Lymph node section stained with H&E, from a whole-slide image of a breast-cancer sentinel node. Magnification about 10×, about 0.46 mm across the frame.
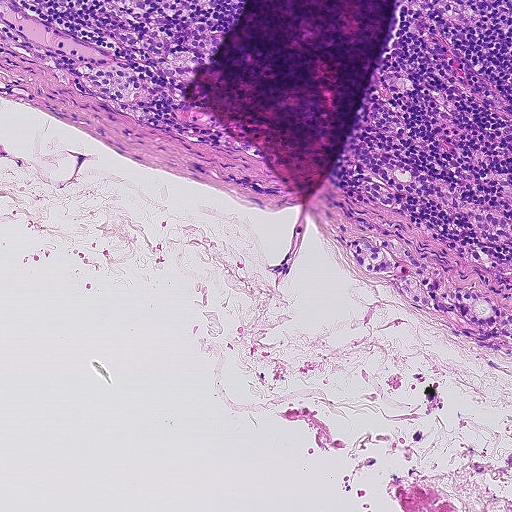
This field holds annotated metastatic tumour.
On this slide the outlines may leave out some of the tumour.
Tumour region outline (a closed clockwise path, crop pixels): (0, 0), (247, 0), (186, 91), (303, 200), (345, 131), (394, 0), (472, 0), (511, 91), (511, 246), (458, 268), (511, 301), (511, 349), (358, 276), (257, 164), (0, 52).
About 25% of the image area is annotated as tumour.